This is a crop of a whole-slide image: an H&E-stained breast-cancer sentinel lymph node section at roughly 20× magnification (the crop spans about 0.25 mm).
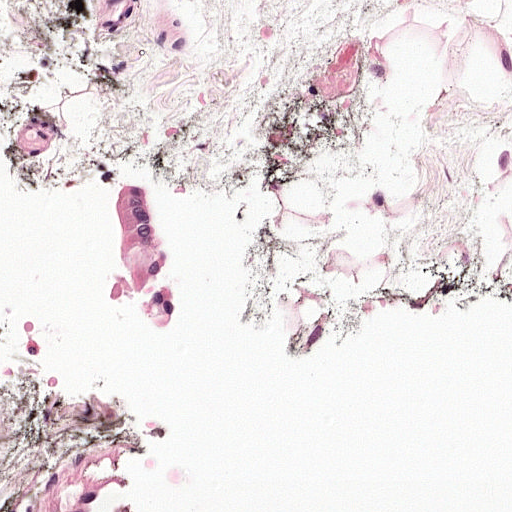
Metastatic tumour outline, simplified to 10 points and listed clockwise in crop pixels (x, y): (159, 176), (158, 215), (184, 292), (184, 329), (150, 336), (133, 311), (104, 307), (116, 262), (105, 196), (118, 184).
About 5% of the image area is annotated as tumour.